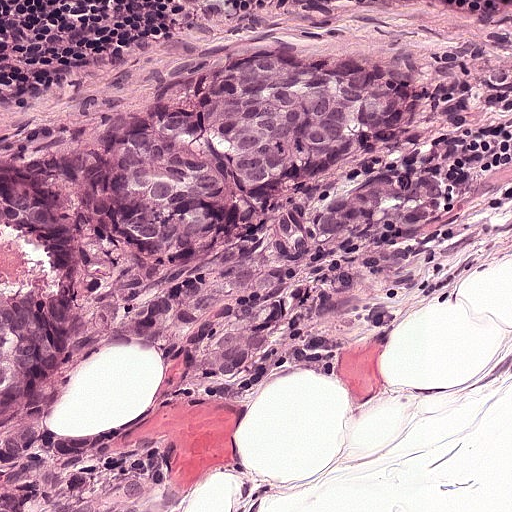
This is a crop of a whole-slide image: an H&E-stained breast-cancer sentinel lymph node section at roughly 20× magnification (the crop spans about 0.25 mm).
Question: Trace the edge of each tumour region in this crop, as (x, y) pixel points.
Answer: Metastatic tumour outline, simplified to 24 points and listed clockwise in crop pixels (x, y): (248, 44), (400, 76), (418, 146), (454, 190), (452, 220), (317, 270), (221, 402), (150, 394), (140, 348), (98, 348), (50, 376), (42, 426), (160, 457), (176, 500), (0, 511), (0, 162), (45, 188), (83, 341), (148, 310), (175, 270), (172, 252), (120, 227), (104, 186), (131, 92).
The annotated tumour makes up about 40% of the crop.